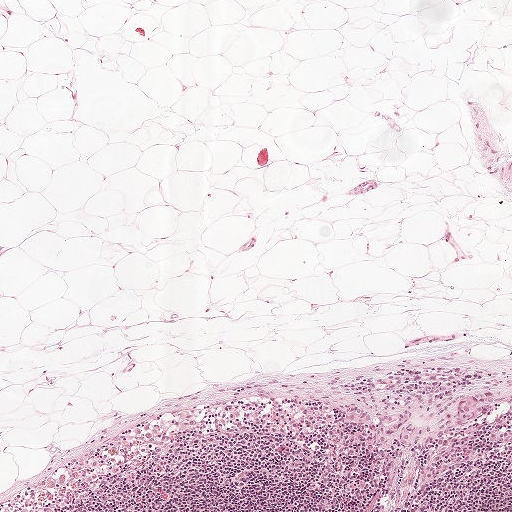
Lymph node section stained with H&E, from a whole-slide image of a breast-cancer sentinel node. Magnification about 5×, about 1 mm across the frame.
Two metastatic tumour regions, each outlined as a closed clockwise path in crop pixels (x, y), largest first: region 1: (488, 393), (493, 394), (497, 404), (489, 414), (459, 428), (450, 438), (434, 444), (431, 443), (442, 420), (455, 412), (459, 404), (475, 395); region 2: (399, 409), (406, 411), (408, 413), (408, 423), (403, 427), (391, 444), (385, 446), (374, 446), (372, 440), (374, 434), (374, 416), (376, 414), (382, 412), (393, 415).
Tumour covers under 5% of the frame.